Image:
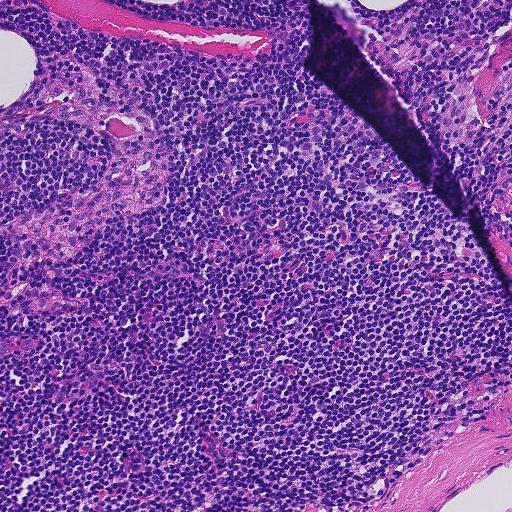
This is a crop of a whole-slide image: an H&E-stained breast-cancer sentinel lymph node section at roughly 10× magnification (the crop spans about 0.46 mm).
Question:
Does this lymph node field contain metastatic tumour?
Answer:
No: no metastatic tumour is outlined anywhere in this field.